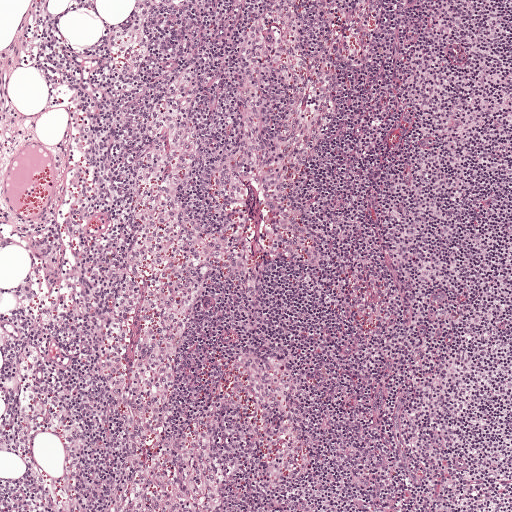
A 1-mm field of an H&E-stained sentinel lymph node from a breast-cancer patient (whole-slide image), shown at about 5×.